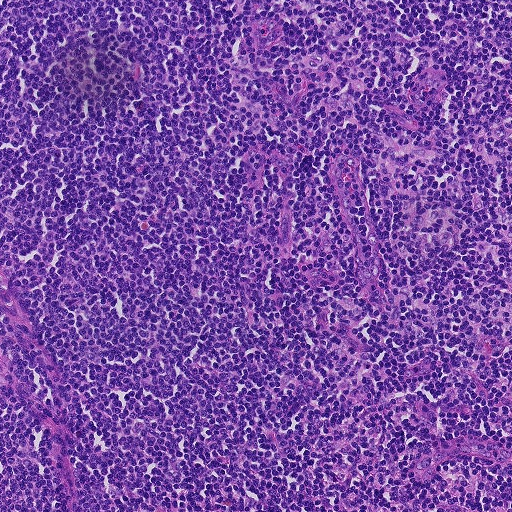
This is a crop of a whole-slide image: an H&E-stained breast-cancer sentinel lymph node section at roughly 10× magnification (the crop spans about 0.46 mm).